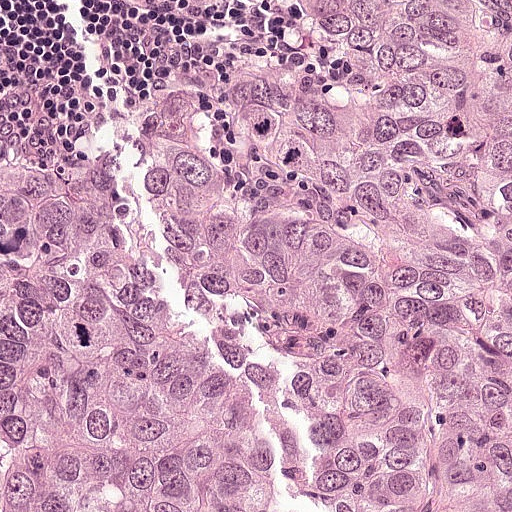
This is a crop of a whole-slide image: an H&E-stained breast-cancer sentinel lymph node section at roughly 20× magnification (the crop spans about 0.25 mm).
Tumour region outline (a closed clockwise path, crop pixels): (511, 0), (511, 511), (0, 511), (0, 163), (76, 162), (194, 105), (282, 86), (274, 64), (237, 34), (226, 3).
Tumour covers about 85% of the frame.